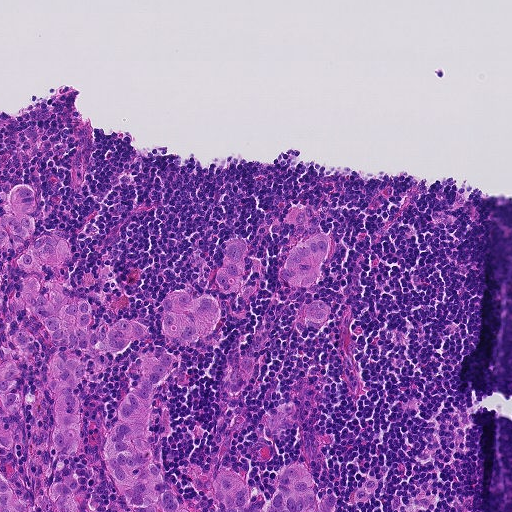
H&E-stained section of a sentinel lymph node (breast cancer), from a whole-slide image, viewed at about 10×: the field is about 0.46 mm across.
Metastatic tumour is annotated in this field.
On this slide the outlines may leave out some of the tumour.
Outlines of four tumour regions, largest first (closed clockwise paths, crop pixels): region 1: (18, 182), (36, 190), (32, 244), (46, 229), (65, 232), (74, 249), (67, 266), (42, 266), (44, 278), (89, 298), (90, 330), (118, 318), (147, 326), (120, 354), (82, 357), (82, 511), (0, 511), (0, 311), (9, 317), (29, 275), (18, 268), (19, 250), (0, 255), (0, 214); region 2: (246, 238), (244, 274), (236, 292), (230, 295), (218, 289), (212, 296), (220, 303), (222, 322), (212, 338), (172, 338), (168, 350), (180, 365), (151, 396), (150, 416), (156, 456), (188, 508), (196, 511), (120, 511), (122, 505), (102, 454), (103, 435), (114, 419), (130, 366), (164, 348), (168, 337), (159, 329), (162, 298), (179, 288), (195, 298), (209, 295), (217, 284), (226, 242); region 3: (299, 462), (313, 477), (318, 497), (335, 490), (337, 511), (216, 511), (214, 504), (197, 491), (189, 472), (202, 475), (229, 469), (263, 492), (264, 510), (275, 492), (282, 472); region 4: (316, 237), (332, 241), (329, 258), (321, 265), (318, 282), (302, 286), (285, 286), (282, 271), (287, 255), (300, 244).
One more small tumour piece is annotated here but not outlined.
About 15% of the image area is annotated as tumour.